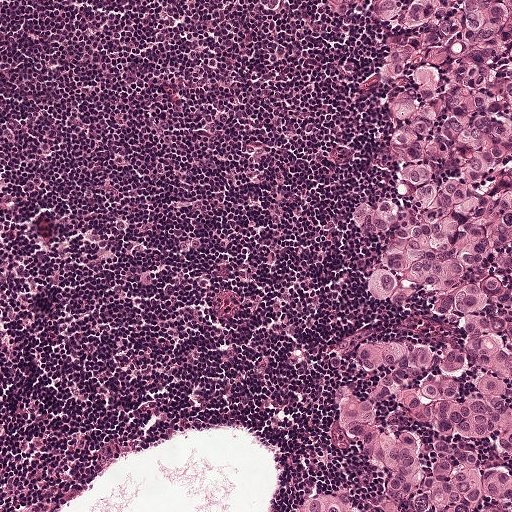
This is a crop of a whole-slide image: an H&E-stained breast-cancer sentinel lymph node section at roughly 10× magnification (the crop spans about 0.5 mm).
Metastatic tumour outline, simplified to 11 points and listed clockwise in crop pixels (x, y): (230, 0), (511, 0), (511, 511), (294, 511), (304, 480), (346, 440), (341, 379), (327, 351), (347, 301), (352, 93), (305, 26).
About 35% of the image area is annotated as tumour.